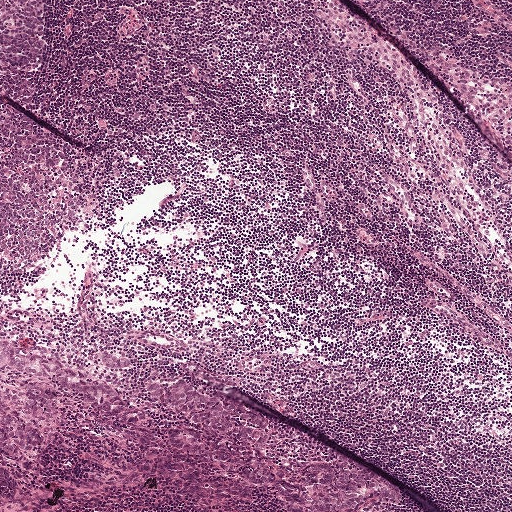
This is a crop of a whole-slide image: an H&E-stained breast-cancer sentinel lymph node section at roughly 5× magnification (the crop spans about 1 mm).
Outlines of six tumour regions, largest first (closed clockwise paths, crop pixels): region 1: (172, 430), (190, 431), (226, 448), (267, 458), (285, 469), (296, 470), (318, 462), (359, 469), (389, 484), (402, 500), (399, 506), (371, 505), (362, 511), (285, 511), (269, 489), (204, 463), (185, 459), (167, 442), (166, 436); region 2: (158, 379), (170, 384), (181, 380), (201, 391), (219, 394), (258, 412), (271, 426), (269, 446), (266, 449), (258, 449), (232, 444), (188, 425), (178, 416), (152, 403), (146, 389), (150, 382); region 3: (0, 336), (64, 364), (80, 366), (96, 373), (116, 392), (132, 403), (143, 417), (142, 425), (125, 426), (85, 406), (80, 400), (54, 382), (29, 379), (1, 367); region 4: (24, 386), (43, 386), (53, 392), (59, 408), (60, 422), (51, 446), (31, 457), (35, 464), (31, 470), (21, 470), (0, 455), (0, 387), (9, 390), (22, 401), (24, 397), (21, 389); region 5: (0, 466), (12, 474), (15, 486), (15, 495), (0, 502); region 6: (106, 351), (114, 353), (116, 357), (119, 356), (130, 358), (131, 365), (116, 370), (103, 367), (99, 362), (100, 354).
About 10% of the image area is annotated as tumour.